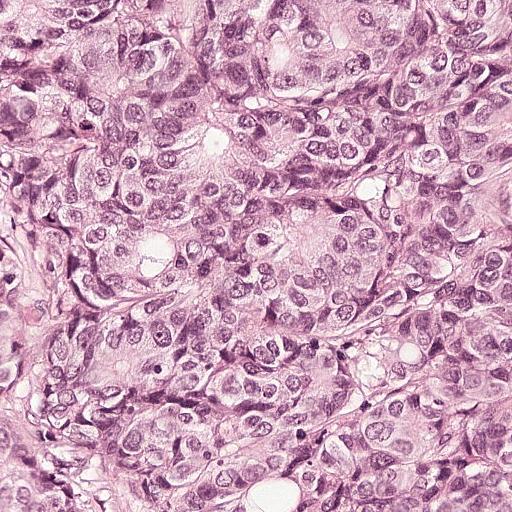
H&E-stained section of a sentinel lymph node (breast cancer), from a whole-slide image, viewed at about 20×: the field is about 0.25 mm across.
This field holds annotated metastatic tumour.
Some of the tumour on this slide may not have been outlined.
Metastatic tumour covers the whole field.
The annotated tumour makes up over 95% of the crop.